Lymph node section stained with H&E, from a whole-slide image of a breast-cancer sentinel node. Magnification about 5×, about 1 mm across the frame.
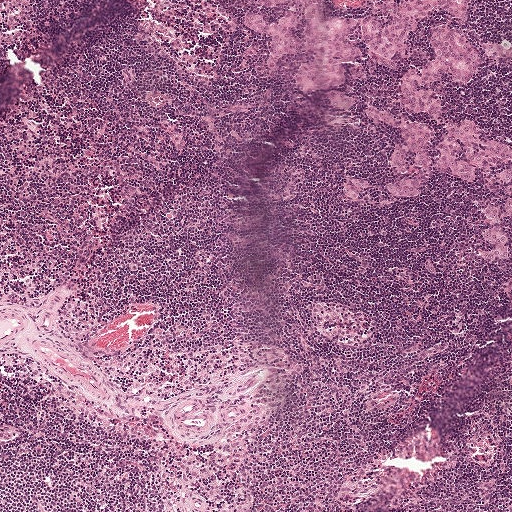
Question: Outline the metastatic carcinoma in this image, as closed paths of (x, y) pixel coordinates.
Answer: Outlines of six tumour regions, largest first (closed clockwise paths, crop pixels): region 1: (471, 0), (454, 29), (472, 42), (476, 50), (487, 37), (511, 41), (511, 63), (493, 58), (480, 59), (475, 78), (465, 86), (448, 76), (418, 85), (411, 89), (440, 92), (445, 111), (437, 121), (409, 113), (397, 102), (394, 87), (403, 70), (430, 58), (428, 39), (444, 16), (431, 11), (408, 41), (404, 53), (394, 58), (382, 58), (362, 45), (358, 32), (361, 18), (372, 10), (374, 1); region 2: (294, 0), (322, 0), (321, 13), (352, 22), (346, 40), (359, 50), (364, 78), (347, 78), (339, 91), (356, 97), (352, 110), (336, 111), (319, 92), (302, 93), (289, 80), (309, 57), (300, 20), (278, 68), (262, 68), (267, 43), (246, 33), (237, 15), (281, 17); region 3: (466, 118), (471, 118), (477, 122), (482, 135), (504, 141), (511, 146), (511, 187), (484, 170), (475, 173), (472, 185), (468, 184), (439, 165), (437, 160), (438, 152), (434, 146), (442, 140), (446, 121), (454, 124); region 4: (374, 107), (404, 124), (422, 122), (434, 130), (433, 141), (426, 148), (428, 179), (420, 192), (401, 197), (383, 188), (388, 182), (405, 180), (417, 170), (410, 152), (402, 155), (407, 170), (403, 175), (390, 167), (391, 151), (404, 140), (396, 131), (366, 118), (364, 108); region 5: (492, 204), (495, 208), (508, 250), (504, 261), (496, 264), (486, 264), (480, 260), (478, 255), (480, 251), (490, 248), (490, 245), (482, 241), (481, 234), (483, 228), (488, 223), (488, 220), (482, 217), (481, 208), (483, 205); region 6: (511, 196), (511, 218), (506, 212), (504, 206), (505, 200).
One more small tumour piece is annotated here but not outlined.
Tumour covers about 10% of the frame.